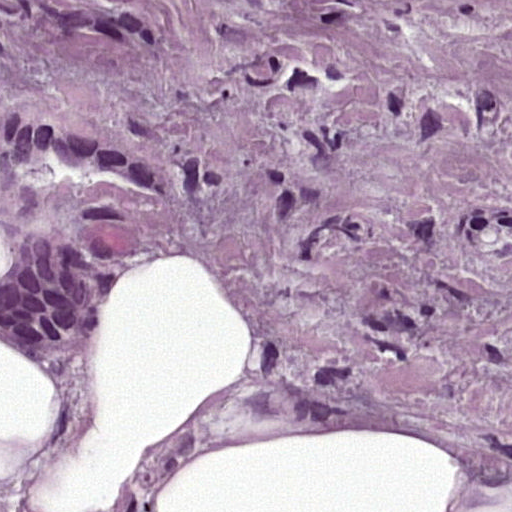
Lymph node section stained with H&E, from a whole-slide image of a breast-cancer sentinel node. Magnification about 40×, about 0.12 mm across the frame.
Outlines of two tumour regions, largest first (closed clockwise paths, crop pixels): region 1: (41, 216), (97, 240), (107, 290), (83, 335), (50, 352), (0, 336), (0, 260), (21, 250), (27, 222); region 2: (33, 107), (156, 147), (188, 191), (140, 192), (60, 166), (0, 168), (0, 122).
The annotated tumour makes up about 10% of the crop.